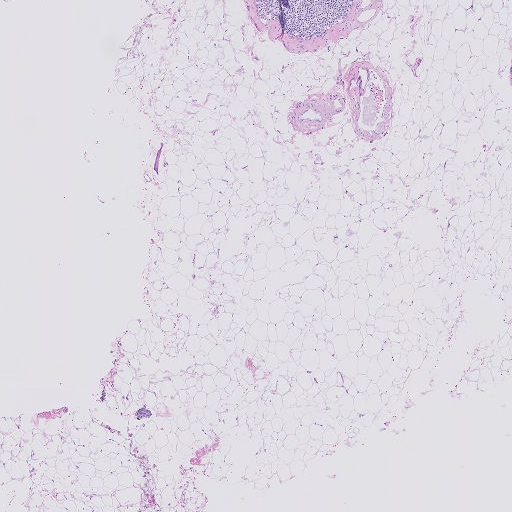
Lymph node section stained with H&E, from a whole-slide image of a breast-cancer sentinel node. Magnification about 2.5×, about 2.0 mm across the frame.
Two metastatic tumour regions, each outlined as a closed clockwise path in crop pixels (x, y), largest first: region 1: (145, 404), (151, 409), (155, 417), (138, 419), (132, 415), (138, 405); region 2: (102, 385), (108, 387), (105, 403), (97, 401).
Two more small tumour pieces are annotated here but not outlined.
Under 5% of this field is tumour.